A 0.5-mm field of an H&E-stained sentinel lymph node from a breast-cancer patient (whole-slide image), shown at about 10×.
Question: 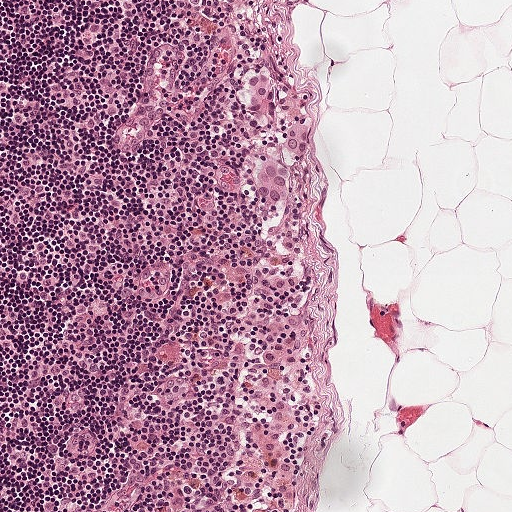
What fraction of the image area is metastatic tumour?

Choices:
 (A) about 50% or more
 (B) about 5% or less
 (C) about 10% to 20%
 (D) none: no tumour is outlined
 (E) about 25% to 45%

Answer: (B) about 5% or less
Under 5% of the field is tumour.
Boundaries of two metastatic tumour regions, simplified and listed clockwise, largest first: region 1: (274, 60), (277, 75), (276, 98), (281, 110), (312, 124), (313, 140), (308, 154), (300, 158), (287, 155), (282, 146), (280, 132), (274, 122), (266, 118), (246, 117), (235, 106), (234, 101), (242, 82), (252, 67), (261, 61); region 2: (279, 152), (292, 166), (294, 172), (294, 190), (290, 206), (272, 214), (254, 214), (246, 206), (242, 194), (242, 181), (247, 166), (253, 158), (260, 153).